Lymph node section stained with H&E, from a whole-slide image of a breast-cancer sentinel node. Magnification about 10×, about 0.5 mm across the frame.
Question: 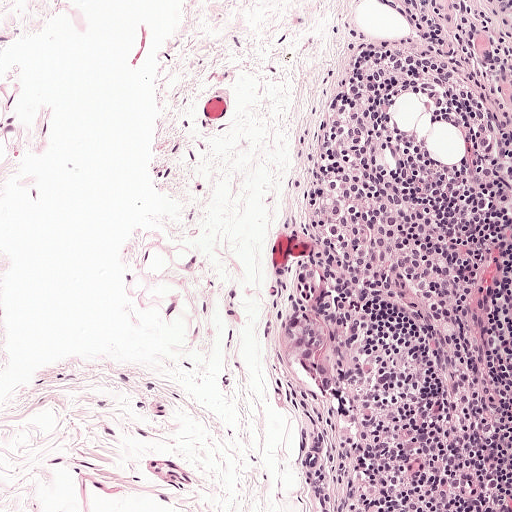
Roughly what share of this field is metastatic tumour?

Choices:
 (A) about 25% to 45%
 (B) about 5% or less
 (C) none: no tumour is outlined
 (D) about 10% to 20%
 (E) about 50% or more

Answer: (B) about 5% or less
Under 5% of the field is tumour.
One metastatic tumour region; its boundary, reduced to 13 corners and listed clockwise: (300, 305), (314, 309), (328, 324), (330, 339), (327, 355), (334, 369), (336, 384), (324, 391), (290, 363), (280, 351), (274, 338), (277, 322), (286, 310).